Image:
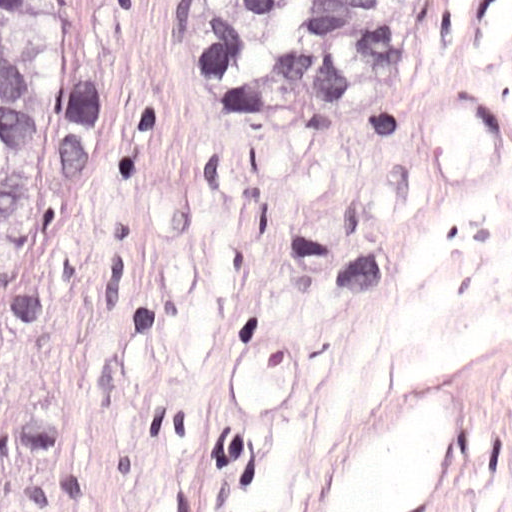
This is a crop of a whole-slide image: an H&E-stained breast-cancer sentinel lymph node section at roughly 40× magnification (the crop spans about 0.12 mm).
Question:
Which parts of this field are metastatic tumour? Answer with the outline of each region, in pixels.
Answer:
Outlines of three tumour regions, largest first (closed clockwise paths, crop pixels): region 1: (185, 0), (431, 0), (381, 87), (316, 131), (202, 85); region 2: (0, 0), (75, 0), (75, 54), (66, 84), (78, 68), (107, 83), (108, 152), (56, 211), (50, 139), (0, 287); region 3: (288, 223), (351, 235), (409, 271), (349, 314), (270, 280).
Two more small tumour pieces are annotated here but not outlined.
The annotated tumour makes up about 20% of the crop.